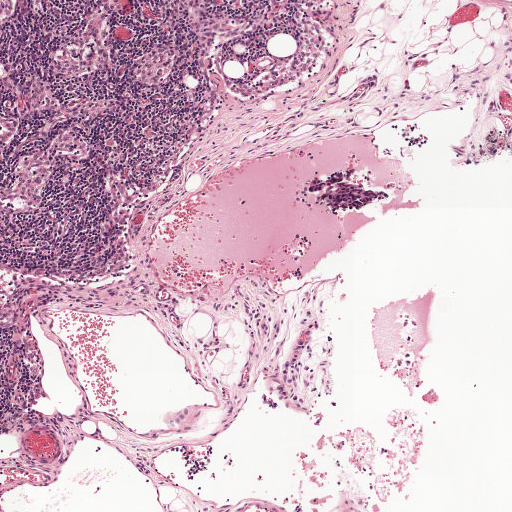
A 1-mm field of an H&E-stained sentinel lymph node from a breast-cancer patient (whole-slide image), shown at about 5×.
Outlines of two tumour regions, largest first (closed clockwise paths, crop pixels): region 1: (334, 169), (376, 169), (382, 179), (391, 183), (390, 200), (364, 210), (321, 213), (297, 202), (295, 197), (299, 186), (308, 176); region 2: (415, 134), (424, 134), (429, 140), (426, 146), (417, 149), (408, 146), (404, 138).
Under 5% of the image area is annotated as tumour.